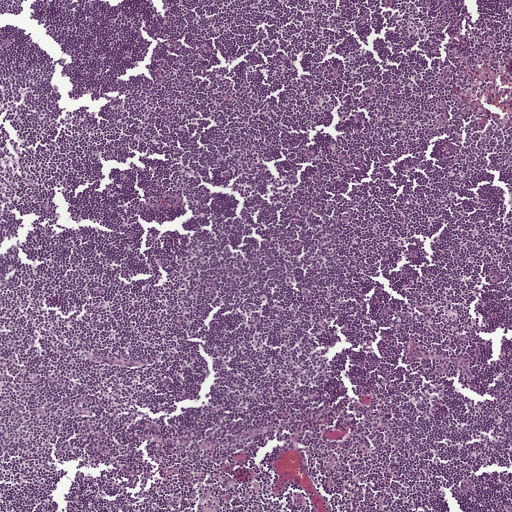
H&E-stained section of a sentinel lymph node (breast cancer), from a whole-slide image, viewed at about 5×: the field is about 1 mm across.